Lymph node section stained with H&E, from a whole-slide image of a breast-cancer sentinel node. Magnification about 40×, about 0.12 mm across the frame.
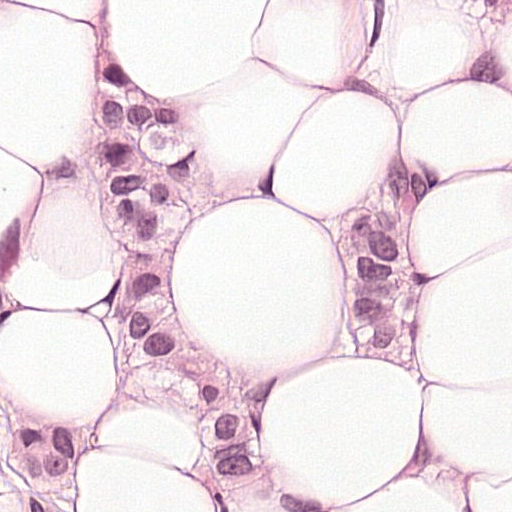
Question: Which parts of this field are metastatic tumour?
Answer: Boundaries of three metastatic tumour regions, simplified and listed clockwise, largest first: region 1: (116, 32), (139, 66), (163, 145), (220, 165), (209, 210), (172, 236), (172, 269), (183, 291), (257, 339), (275, 428), (324, 465), (348, 511), (201, 511), (201, 454), (127, 417), (112, 417), (90, 447), (87, 511), (0, 511), (0, 243), (32, 208), (47, 166), (105, 106); region 2: (395, 151), (437, 158), (452, 166), (452, 195), (424, 237), (426, 306), (432, 311), (437, 369), (411, 374), (366, 405), (334, 395), (334, 377), (345, 353), (345, 306), (337, 258), (318, 211), (366, 185); region 3: (407, 0), (511, 0), (511, 22), (500, 23), (489, 19), (489, 16), (479, 14), (476, 11).
Tumour covers about 40% of the frame.